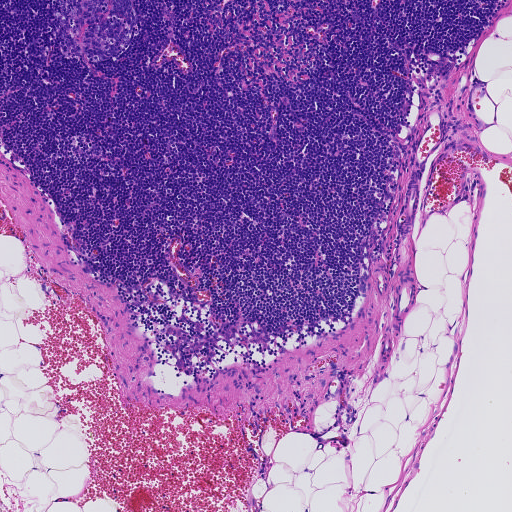
A 0.93-mm field of an H&E-stained sentinel lymph node from a breast-cancer patient (whole-slide image), shown at about 5×.